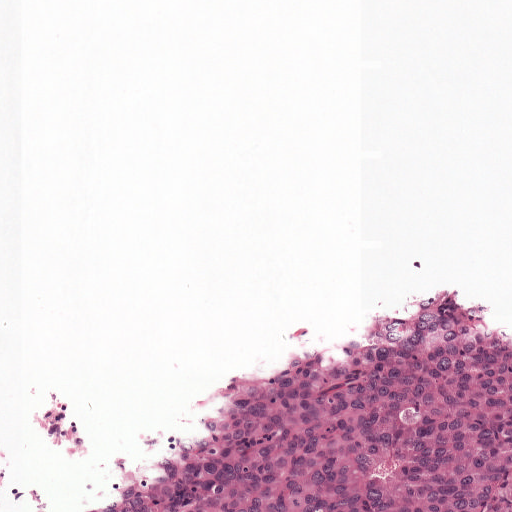
Lymph node section stained with H&E, from a whole-slide image of a breast-cancer sentinel node. Magnification about 10×, about 0.5 mm across the frame.
One metastatic tumour region; its boundary, reduced to 10 corners and listed clockwise: (456, 284), (511, 304), (511, 511), (0, 511), (0, 442), (79, 402), (106, 440), (144, 457), (243, 358), (410, 293).
About 30% of this field is tumour.